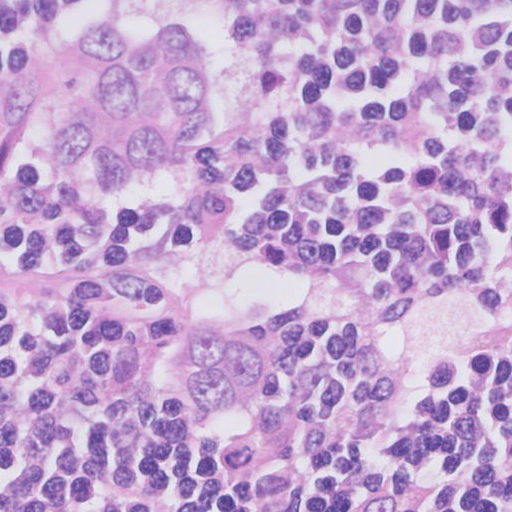
Lymph node section stained with H&E, from a whole-slide image of a breast-cancer sentinel node. Magnification about 40×, about 0.13 mm across the frame.
The outlined metastatic tumour's edge, as a closed clockwise path of 7 points: (176, 0), (241, 63), (203, 193), (85, 214), (0, 193), (0, 57), (50, 6).
About 15% of this field is tumour.